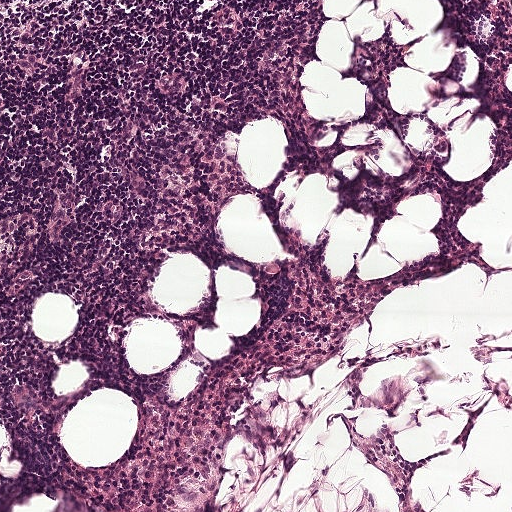
H&E-stained section of a sentinel lymph node (breast cancer), from a whole-slide image, viewed at about 10×: the field is about 0.5 mm across.
Question: Is there metastatic carcinoma in this field?
Answer: No, this field holds no outlined metastasis.